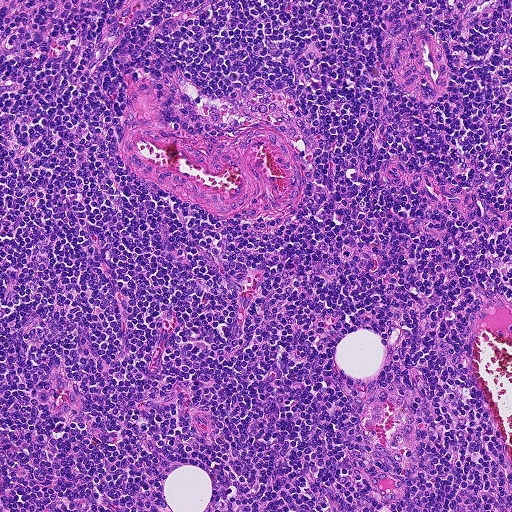
H&E-stained section of a sentinel lymph node (breast cancer), from a whole-slide image, viewed at about 10×: the field is about 0.46 mm across.